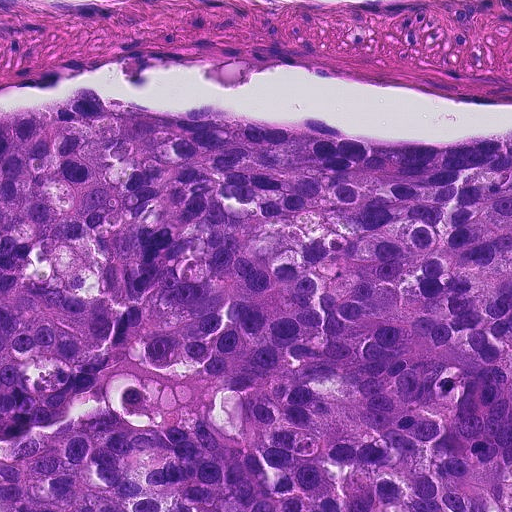
Lymph node section stained with H&E, from a whole-slide image of a breast-cancer sentinel node. Magnification about 20×, about 0.23 mm across the frame.
One metastatic tumour region; its boundary, reduced to 4 corners and listed clockwise: (0, 98), (511, 142), (511, 511), (1, 511).
About 75% of the image area is annotated as tumour.